Image:
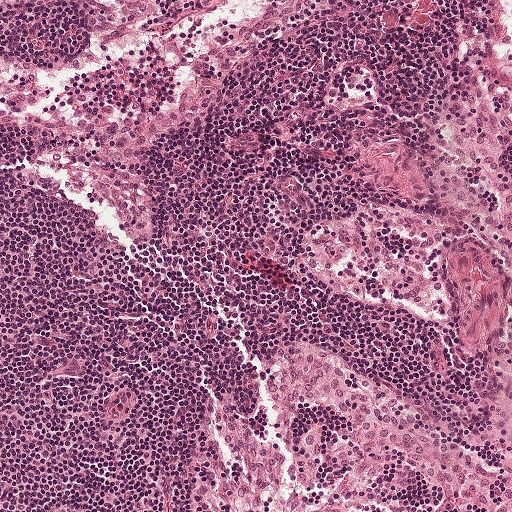
A 0.5-mm field of an H&E-stained sentinel lymph node from a breast-cancer patient (whole-slide image), shown at about 10×.
Question:
Does this lymph node field contain metastatic tumour?
Answer:
No. No metastatic tumour is outlined in this field.